Question: 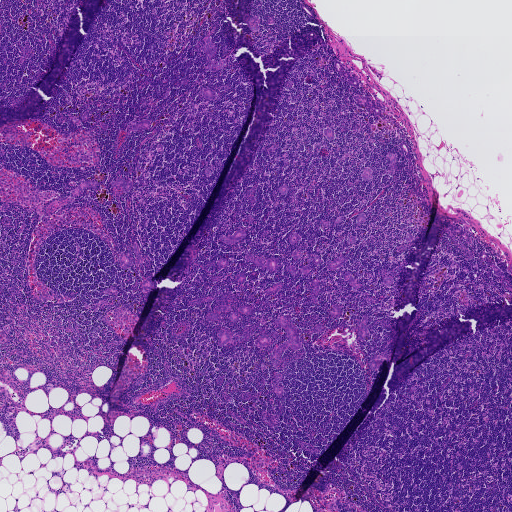
H&E-stained section of a sentinel lymph node (breast cancer), from a whole-slide image, viewed at about 2.5×: the field is about 1.9 mm across.
Estimate the proportion of this field that is metastatic tumour.

Choices:
 (A) about 5% or less
 (B) about 50% or more
 (C) about 10% to 20%
 (D) about 25% to 45%
 (E) none: no tumour is outlined

Answer: (A) about 5% or less
The eight largest tumour regions' boundaries, simplified and listed clockwise, largest first: region 1: (285, 315), (296, 319), (292, 323), (299, 335), (301, 345), (301, 347), (296, 349), (289, 347), (283, 352), (279, 366), (277, 368), (274, 367), (271, 361), (271, 356), (279, 346), (288, 340), (286, 330), (276, 325), (275, 323), (278, 318); region 2: (209, 37), (211, 37), (217, 48), (217, 51), (211, 59), (216, 61), (216, 63), (225, 58), (226, 60), (226, 66), (216, 71), (208, 71), (206, 66), (212, 62), (210, 60), (208, 61), (205, 54), (201, 50), (201, 48), (204, 44), (206, 42), (205, 40); region 3: (247, 254), (253, 254), (255, 259), (261, 257), (266, 259), (274, 257), (278, 259), (279, 262), (276, 272), (266, 270), (264, 268), (259, 268), (253, 263), (248, 260), (246, 257); region 4: (357, 95), (367, 96), (372, 102), (382, 104), (385, 108), (382, 117), (368, 111), (352, 96); region 5: (336, 58), (342, 63), (346, 70), (348, 71), (351, 75), (358, 80), (359, 82), (358, 86), (354, 87), (349, 84), (340, 74), (335, 70), (334, 59); region 6: (450, 224), (465, 229), (472, 236), (472, 242), (470, 243), (456, 234), (454, 234), (450, 238), (446, 232), (448, 225); region 7: (385, 352), (390, 358), (388, 362), (383, 363), (381, 368), (376, 370), (372, 370), (369, 363), (372, 357); region 8: (82, 180), (87, 181), (90, 180), (97, 181), (98, 184), (98, 186), (94, 190), (90, 187), (81, 195), (76, 196), (74, 196), (70, 193), (71, 190), (80, 185).
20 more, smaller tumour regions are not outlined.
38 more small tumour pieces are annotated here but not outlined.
About 5% of the field is tumour.